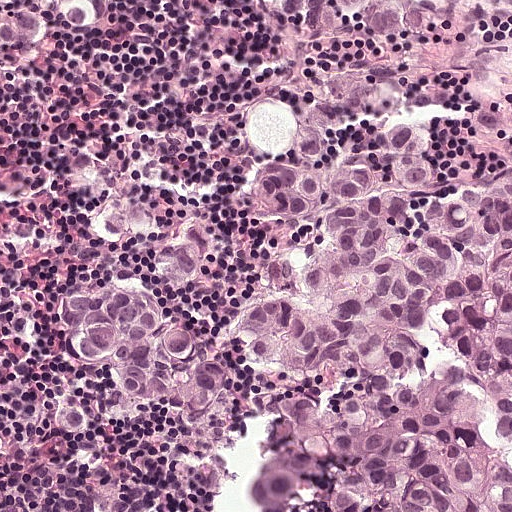
Lymph node section stained with H&E, from a whole-slide image of a breast-cancer sentinel node. Magnification about 20×, about 0.25 mm across the frame.
Question: Outline the metastatic carcinoma in this image, as closed paths of (x, y) pixel coordinates.
Answer: Outlines of three tumour regions, largest first (closed clockwise paths, crop pixels): region 1: (272, 0), (444, 0), (442, 170), (464, 182), (511, 173), (511, 511), (378, 511), (398, 500), (378, 464), (319, 466), (264, 428), (278, 399), (322, 394), (243, 354), (232, 344), (258, 306), (298, 304), (309, 225), (272, 208), (256, 180), (295, 167), (312, 88), (369, 50), (293, 32); region 2: (109, 284), (138, 288), (172, 320), (192, 330), (207, 357), (226, 366), (224, 401), (210, 426), (197, 433), (184, 432), (156, 408), (128, 409), (114, 397), (112, 382), (74, 364), (60, 346), (52, 312), (58, 303), (76, 303); region 3: (0, 0), (108, 0), (108, 15), (102, 28), (91, 36), (79, 36), (64, 26), (58, 18), (50, 17), (49, 48), (45, 63), (24, 68), (10, 61), (0, 43), (0, 23), (10, 18), (6, 7), (0, 4).
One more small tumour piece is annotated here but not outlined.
The annotated tumour makes up about 45% of the crop.